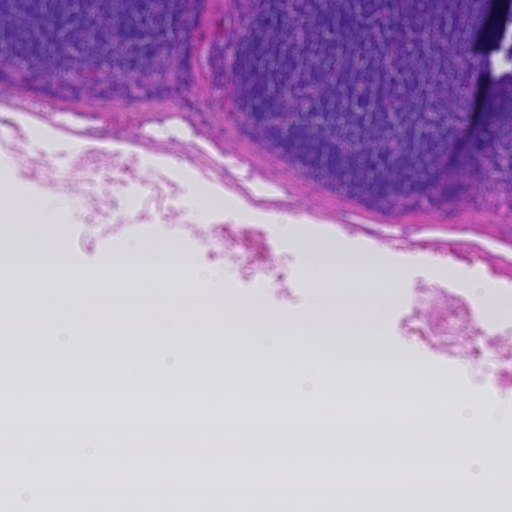
Lymph node section stained with H&E, from a whole-slide image of a breast-cancer sentinel node. Magnification about 5×, about 0.93 mm across the frame.